H&E-stained section of a sentinel lymph node (breast cancer), from a whole-slide image, viewed at about 20×: the field is about 0.23 mm across.
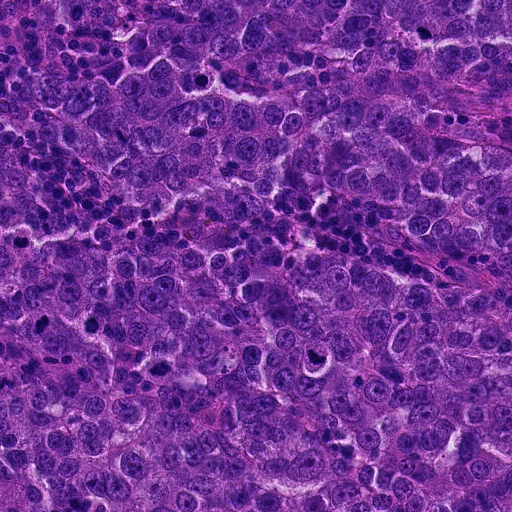
Tumour region outline (a closed clockwise path, crop pixels): (72, 0), (511, 0), (511, 511), (0, 511), (0, 140), (54, 211), (130, 244), (346, 258), (485, 294), (348, 204), (296, 196), (221, 222), (98, 167), (72, 120), (30, 86), (39, 62), (94, 64), (134, 47).
About 90% of this field is tumour.